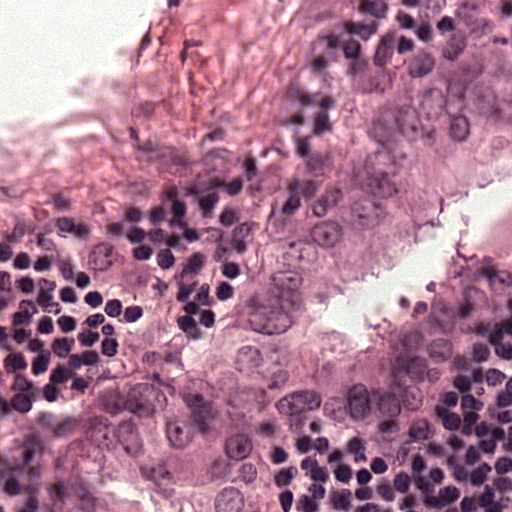
This is a crop of a whole-slide image: an H&E-stained breast-cancer sentinel lymph node section at roughly 40× magnification (the crop spans about 0.12 mm).
Question: Which parts of this field are metastatic tumour? Answer with the outline of each region, in pixels.
Answer: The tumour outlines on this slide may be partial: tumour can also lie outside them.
Metastatic tumour outline, simplified to 16 points and listed clockwise in crop pixels (x, y): (409, 151), (475, 178), (487, 213), (511, 230), (511, 320), (467, 394), (377, 433), (311, 406), (299, 511), (36, 511), (40, 462), (60, 423), (130, 358), (209, 310), (293, 198), (338, 166).
About 35% of the image area is annotated as tumour.